Question: 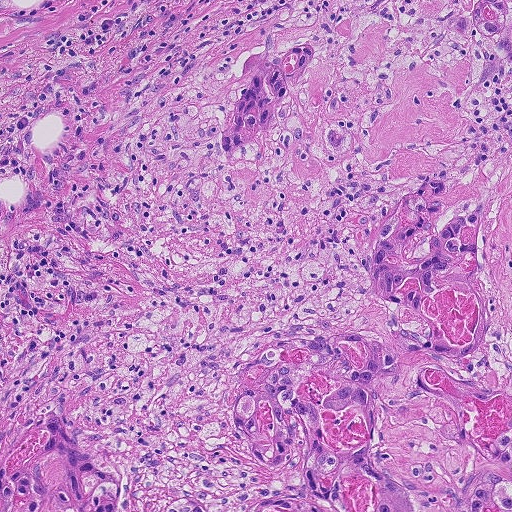
Lymph node section stained with H&E, from a whole-slide image of a breast-cancer sentinel node. Magnification about 10×, about 0.46 mm across the frame.
Estimate the proportion of this field that is metastatic tumour.

Choices:
 (A) about 10% to 20%
 (B) about 5% or less
 (C) about 25% to 45%
 (D) about 50% or more
 (E) none: no tumour is outlined

Answer: (C) about 25% to 45%
About 45% of the field is tumour.
Three metastatic tumour regions, each outlined as a closed clockwise path in crop pixels (x, y), largest first: region 1: (511, 0), (511, 511), (248, 511), (299, 481), (304, 460), (260, 467), (228, 430), (240, 360), (302, 324), (374, 337), (386, 316), (360, 247), (430, 178), (382, 181), (389, 163), (358, 154), (293, 186), (224, 166), (219, 142), (245, 57), (369, 6); region 2: (40, 410), (60, 412), (73, 420), (82, 442), (102, 472), (122, 472), (131, 504), (139, 511), (0, 511), (0, 452); region 3: (192, 494), (211, 511), (163, 511), (168, 500).